Image:
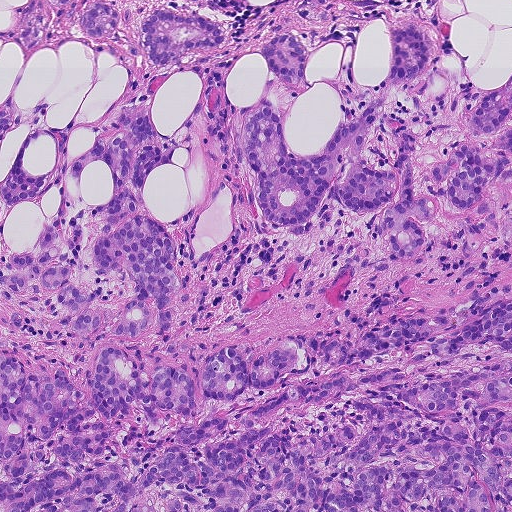
Lymph node section stained with H&E, from a whole-slide image of a breast-cancer sentinel node. Magnification about 10×, about 0.46 mm across the frame.
Question:
Is any metastatic breast cancer visible in this crop?
Answer:
Yes.
Outlines of six tumour regions, largest first (closed clockwise paths, crop pixels): region 1: (511, 302), (511, 511), (0, 511), (0, 350), (32, 370), (62, 362), (87, 391), (100, 353), (118, 345), (138, 350), (149, 371), (168, 361), (199, 373), (224, 344), (248, 361), (288, 334), (357, 337); region 2: (386, 22), (427, 24), (475, 88), (511, 85), (511, 241), (499, 226), (474, 254), (458, 224), (438, 220), (423, 228), (424, 263), (404, 265), (378, 237), (390, 202), (352, 213), (330, 190), (305, 221), (265, 220), (241, 148), (266, 36), (352, 44), (355, 84), (375, 89), (390, 76); region 3: (20, 63), (15, 101), (58, 103), (50, 126), (81, 103), (69, 166), (132, 105), (152, 101), (176, 148), (142, 198), (180, 246), (174, 334), (75, 333), (38, 284), (12, 302), (0, 293), (0, 268), (31, 252), (44, 217), (0, 196), (28, 135), (21, 125), (0, 146), (0, 102); region 4: (164, 8), (204, 12), (221, 22), (225, 42), (208, 51), (187, 52), (174, 69), (154, 67), (142, 50), (140, 30), (150, 13); region 5: (93, 0), (105, 0), (119, 14), (117, 34), (99, 41), (81, 31), (76, 11); region 6: (44, 0), (74, 0), (64, 9), (44, 2).
Tumour covers about 65% of the frame.